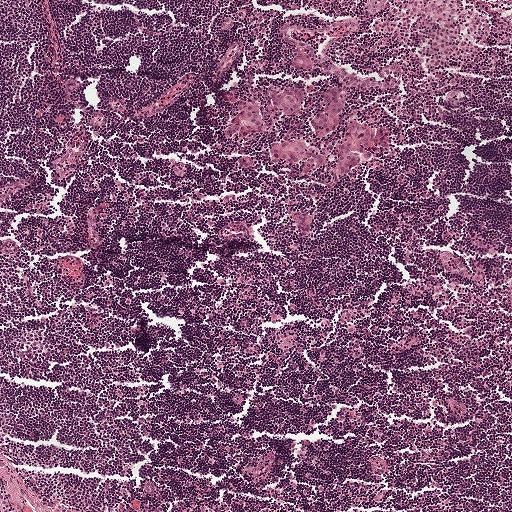
A 1-mm field of an H&E-stained sentinel lymph node from a breast-cancer patient (whole-slide image), shown at about 5×.
Metastatic tumour is annotated in this field.
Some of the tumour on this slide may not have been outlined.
Boundaries of seven metastatic tumour regions, simplified and listed clockwise, largest first: region 1: (366, 122), (383, 127), (387, 130), (389, 141), (384, 150), (378, 150), (371, 145), (365, 146), (363, 150), (371, 152), (374, 159), (356, 167), (344, 176), (339, 176), (335, 174), (334, 171), (336, 154), (344, 133), (350, 124); region 2: (335, 84), (342, 87), (344, 112), (333, 133), (326, 138), (317, 138), (309, 130), (310, 121), (314, 108), (327, 88); region 3: (287, 140), (303, 140), (328, 156), (333, 160), (332, 164), (328, 168), (316, 169), (307, 173), (304, 169), (308, 160), (296, 165), (280, 162), (271, 156), (273, 144); region 4: (254, 96), (261, 99), (266, 115), (266, 134), (247, 134), (232, 139), (225, 139), (222, 138), (225, 126), (243, 110), (248, 99); region 5: (296, 83), (305, 88), (303, 114), (286, 117), (276, 111), (266, 94), (267, 84), (273, 88); region 6: (295, 213), (306, 213), (313, 216), (312, 231), (309, 236), (304, 236), (299, 234), (291, 218), (292, 214); region 7: (246, 155), (252, 160), (253, 160), (253, 166), (253, 168), (251, 168), (243, 167), (241, 163), (236, 161), (236, 159).
The annotated tumour makes up about 5% of the crop.